Question: 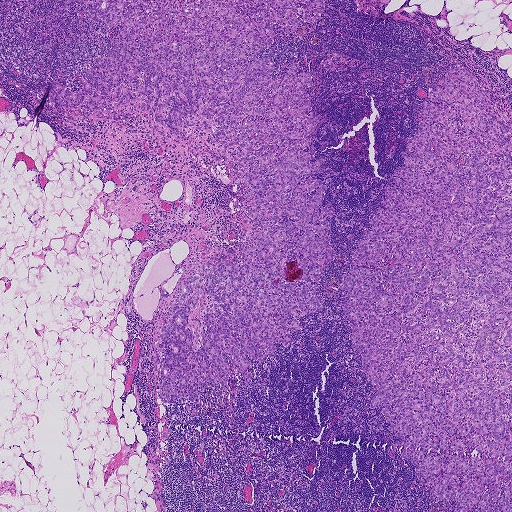
This is a crop of a whole-slide image: an H&E-stained breast-cancer sentinel lymph node section at roughly 2.5× magnification (the crop spans about 1.9 mm).
About how much of this crop is taken up by metastatic carcinoma?

Choices:
 (A) about 10% to 20%
 (B) about 25% to 45%
 (C) about 5% or less
 (D) about 50% or more
 (E) none: no tumour is outlined

Answer: (B) about 25% to 45%
About 40% of the field is tumour.
Two metastatic tumour regions, each outlined as a closed clockwise path in crop pixels (x, y), largest first: region 1: (327, 0), (326, 24), (277, 34), (257, 57), (273, 60), (272, 78), (287, 63), (312, 75), (312, 119), (327, 114), (311, 145), (334, 214), (322, 311), (298, 320), (305, 331), (287, 348), (250, 362), (248, 385), (232, 366), (187, 411), (159, 399), (150, 354), (182, 280), (239, 253), (244, 172), (200, 120), (183, 142), (140, 109), (95, 124), (58, 112), (52, 81), (78, 92), (122, 27), (65, 1); region 2: (446, 70), (470, 72), (493, 114), (511, 122), (511, 511), (454, 511), (454, 498), (439, 508), (416, 465), (397, 449), (387, 455), (402, 438), (388, 432), (382, 407), (366, 405), (375, 388), (342, 314), (350, 263), (383, 185), (396, 188), (392, 171), (404, 167), (420, 104), (431, 101).